H&E-stained section of a sentinel lymph node (breast cancer), from a whole-slide image, viewed at about 20×: the field is about 0.25 mm across.
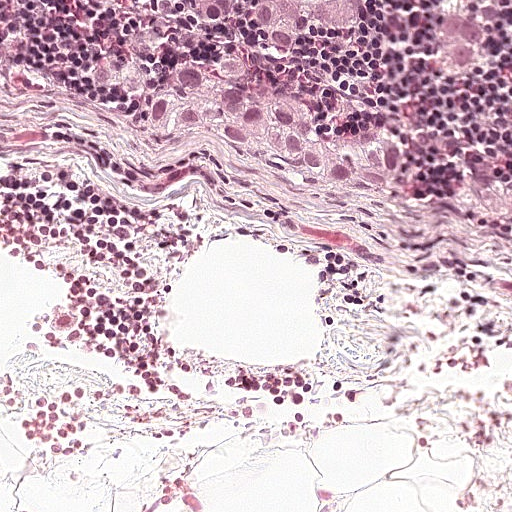
Metastatic tumour is annotated in this field.
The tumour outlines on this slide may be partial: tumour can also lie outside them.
Outlines of four tumour regions, largest first (closed clockwise paths, crop pixels): region 1: (227, 62), (298, 108), (326, 142), (356, 136), (388, 139), (394, 148), (394, 162), (385, 194), (366, 198), (295, 184), (148, 134), (138, 122), (140, 103), (180, 68); region 2: (352, 0), (352, 22), (349, 30), (331, 40), (268, 55), (257, 52), (246, 34), (243, 2); region 3: (445, 6), (472, 22), (478, 22), (484, 36), (484, 43), (478, 64), (474, 70), (466, 76), (457, 79), (444, 79), (436, 76), (427, 68), (431, 43), (431, 12), (433, 10); region 4: (235, 0), (220, 27), (204, 32), (195, 32), (181, 22), (177, 14), (180, 1).
The annotated tumour makes up about 10% of the crop.